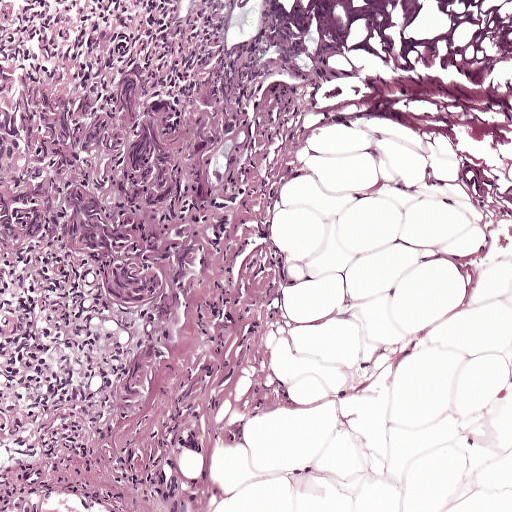
This is a crop of a whole-slide image: an H&E-stained breast-cancer sentinel lymph node section at roughly 10× magnification (the crop spans about 0.5 mm).
Outlines of two tumour regions, largest first (closed clockwise paths, crop pixels): region 1: (133, 46), (249, 110), (250, 170), (158, 386), (124, 404), (120, 381), (141, 317), (44, 242), (0, 269), (0, 72), (36, 52); region 2: (0, 410), (11, 426), (0, 440).
About 20% of this field is tumour.